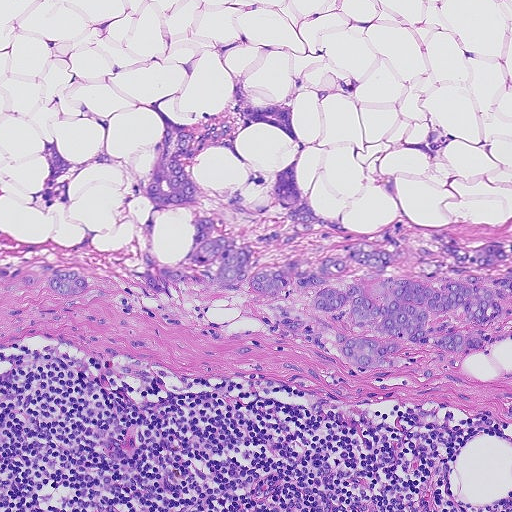
A 0.46-mm field of an H&E-stained sentinel lymph node from a breast-cancer patient (whole-slide image), shown at about 10×.
Boundaries of seven metastatic tumour regions, simplified and listed clockwise, largest first: region 1: (202, 218), (210, 238), (255, 250), (251, 275), (344, 259), (342, 275), (324, 276), (335, 290), (370, 268), (348, 252), (362, 242), (395, 257), (384, 271), (400, 280), (511, 273), (490, 322), (427, 312), (478, 326), (485, 349), (404, 344), (395, 354), (412, 360), (391, 370), (351, 366), (333, 332), (390, 337), (316, 312), (315, 289), (268, 300), (202, 273), (153, 294), (143, 253), (180, 260); region 2: (238, 76), (255, 105), (287, 96), (292, 76), (324, 91), (346, 77), (360, 82), (355, 101), (332, 94), (319, 106), (316, 92), (300, 91), (292, 114), (305, 145), (300, 153), (274, 126), (244, 129), (235, 142), (262, 174), (298, 159), (297, 180), (312, 210), (352, 233), (318, 228), (288, 243), (254, 240), (292, 228), (279, 207), (254, 218), (226, 208), (230, 192), (249, 174), (226, 151), (204, 152), (199, 144), (208, 120), (231, 123), (231, 134), (242, 122), (227, 102); region 3: (172, 124), (186, 125), (197, 134), (194, 148), (187, 160), (190, 175), (197, 187), (194, 200), (180, 204), (152, 204), (145, 192), (155, 164), (160, 135); region 4: (82, 100), (89, 110), (110, 120), (106, 144), (114, 166), (96, 166), (84, 171), (71, 184), (72, 204), (66, 207), (60, 202), (46, 211), (42, 206), (40, 188), (48, 172), (42, 156), (44, 138), (48, 142), (57, 138), (60, 152), (75, 162), (96, 152), (102, 129), (80, 118); region 5: (494, 242), (503, 243), (511, 248), (509, 256), (494, 266), (484, 268), (466, 268), (457, 264), (444, 252), (443, 243), (461, 246), (468, 250); region 6: (434, 126), (439, 126), (458, 137), (441, 150), (436, 160), (430, 161), (415, 149), (403, 148), (404, 143), (416, 144), (421, 142); region 7: (65, 269), (79, 270), (88, 281), (84, 294), (70, 296), (55, 294), (49, 282), (59, 271).
About 15% of the image area is annotated as tumour.